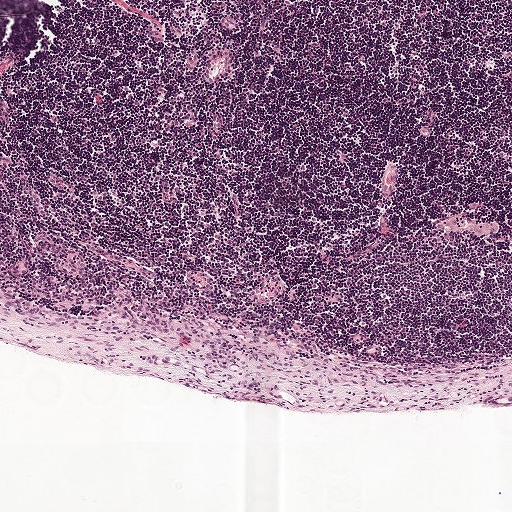
H&E-stained section of a sentinel lymph node (breast cancer), from a whole-slide image, viewed at about 5×: the field is about 1 mm across.
Question: Does this lymph node field contain metastatic tumour?
Answer: No, this field holds no outlined metastasis.